H&E-stained section of a sentinel lymph node (breast cancer), from a whole-slide image, viewed at about 20×: the field is about 0.26 mm across.
Image:
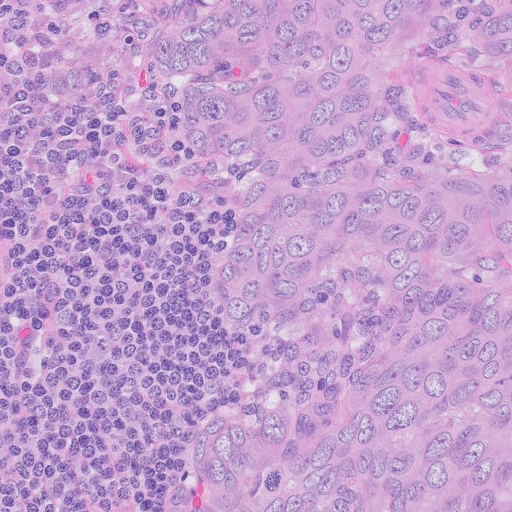
Question:
Which parts of this field are metastatic tumour?
Answer:
The outlined metastatic tumour's edge, as a closed clockwise path of 10 points: (83, 0), (511, 0), (511, 511), (186, 511), (189, 430), (218, 366), (202, 300), (208, 231), (169, 174), (156, 107).
The annotated tumour makes up about 65% of the crop.